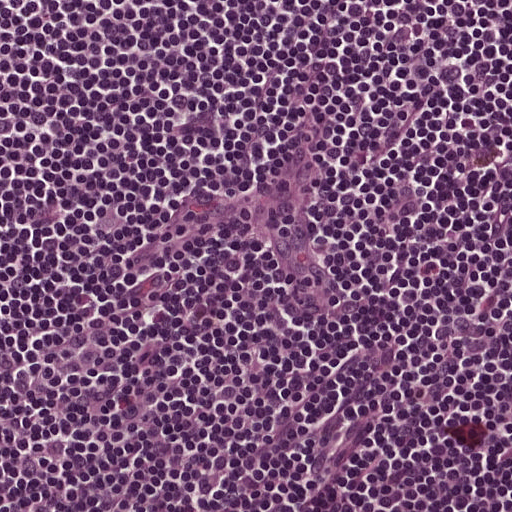
A 0.25-mm field of an H&E-stained sentinel lymph node from a breast-cancer patient (whole-slide image), shown at about 20×.